Question: 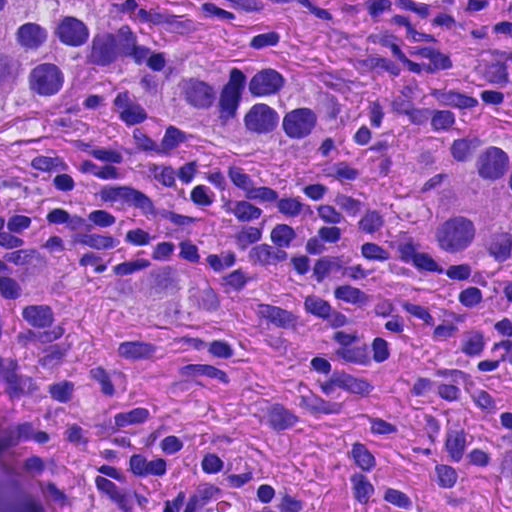
About what magnification does this crop show?

Choices:
 (A) about 20×
 (B) about 40×
 (C) about 2.5×
 (D) about 5×
 (E) about 10×

Answer: (B) about 40×
H&E-stained section of a sentinel lymph node (breast cancer), from a whole-slide image, viewed at about 40×: the field is about 0.12 mm across.
Tumour region outline (a closed clockwise path, crop pixels): (0, 0), (74, 0), (141, 40), (299, 75), (393, 126), (449, 139), (511, 135), (511, 281), (437, 256), (370, 162), (315, 151), (259, 164), (153, 125), (109, 93), (55, 102), (0, 126).
About 20% of this field is tumour.